Question: 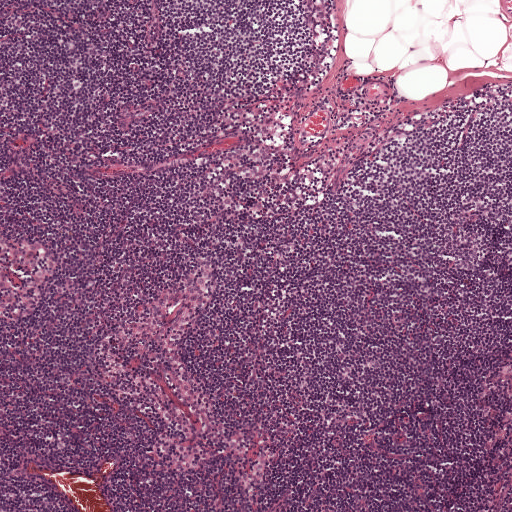
Which magnification is this H&E lymph node field most likely shown at?

Choices:
 (A) about 20×
 (B) about 40×
 (C) about 5×
 (D) about 2.5×
 (E) about 10×

Answer: (C) about 5×
A 1-mm field of an H&E-stained sentinel lymph node from a breast-cancer patient (whole-slide image), shown at about 5×.